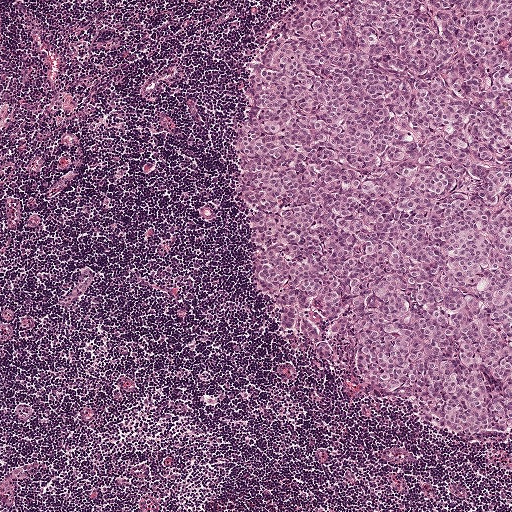
H&E-stained section of a sentinel lymph node (breast cancer), from a whole-slide image, viewed at about 5×: the field is about 1 mm across.
Question: Which parts of this field are metastatic tumour?
Answer: The outlined metastatic tumour's edge, as a closed clockwise path of 8 points: (511, 0), (511, 443), (426, 424), (290, 341), (256, 291), (232, 146), (235, 90), (277, 2).
Tumour covers about 40% of the frame.